Image:
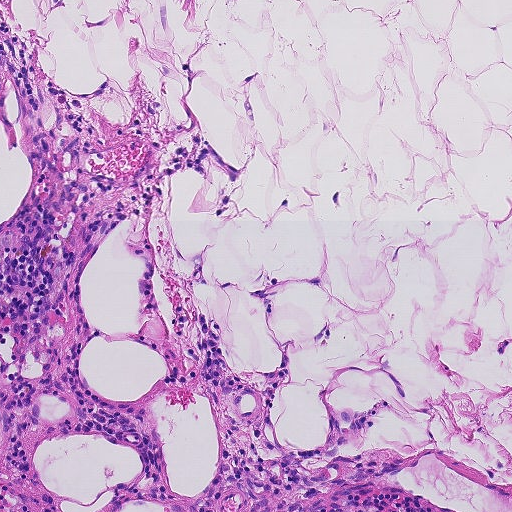
Lymph node section stained with H&E, from a whole-slide image of a breast-cancer sentinel node. Magnification about 10×, about 0.46 mm across the frame.
Question:
Is there metastatic carcinoma in this field?
Answer:
No. No metastatic tumour is outlined in this field.